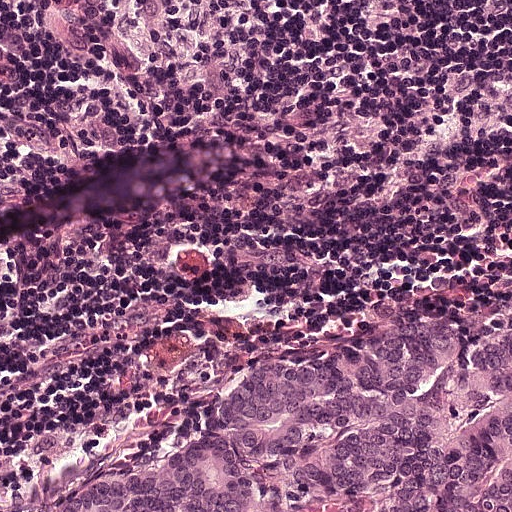
Lymph node section stained with H&E, from a whole-slide image of a breast-cancer sentinel node. Magnification about 20×, about 0.25 mm across the frame.
Tumour region outline (a closed clockwise path, crop pixels): (511, 293), (511, 511), (10, 511), (278, 332), (366, 304).
Tumour covers about 25% of the frame.